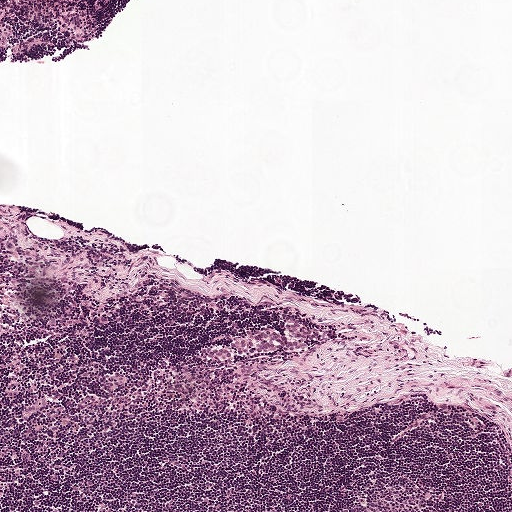
A 1-mm field of an H&E-stained sentinel lymph node from a breast-cancer patient (whole-slide image), shown at about 5×.
Metastatic tumour is annotated in this field.
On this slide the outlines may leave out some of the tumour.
Metastatic tumour outline, simplified to 19 points and listed clockwise in crop pixels (x, y): (298, 323), (321, 336), (309, 339), (309, 346), (304, 350), (278, 348), (254, 355), (236, 355), (228, 360), (218, 357), (206, 357), (202, 351), (207, 346), (227, 344), (248, 329), (272, 328), (284, 333), (286, 332), (284, 324).
Under 5% of the image area is annotated as tumour.